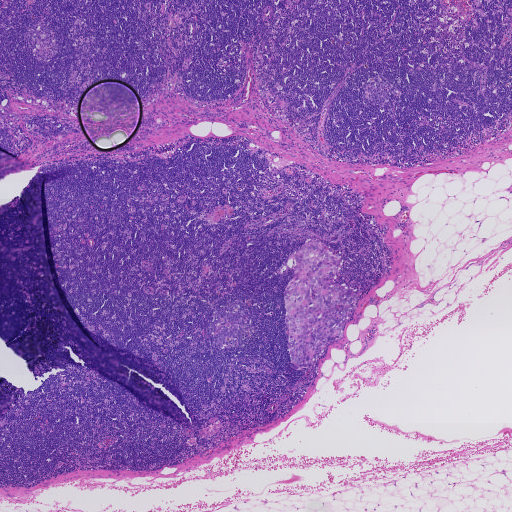
Lymph node section stained with H&E, from a whole-slide image of a breast-cancer sentinel node. Magnification about 2.5×, about 1.9 mm across the frame.
Question: Trace the edge of each tumour region in this crop, as (x, y) pixel points.
Answer: Boundaries of two metastatic tumour regions, simplified and listed clockwise, largest first: region 1: (309, 240), (318, 240), (341, 258), (334, 278), (335, 282), (355, 292), (354, 301), (342, 336), (327, 344), (324, 352), (308, 368), (295, 369), (290, 358), (283, 296), (293, 274), (286, 260); region 2: (476, 0), (480, 0), (480, 5), (478, 7), (483, 12), (483, 15), (480, 15), (477, 12), (476, 6).
Tumour covers under 5% of the frame.